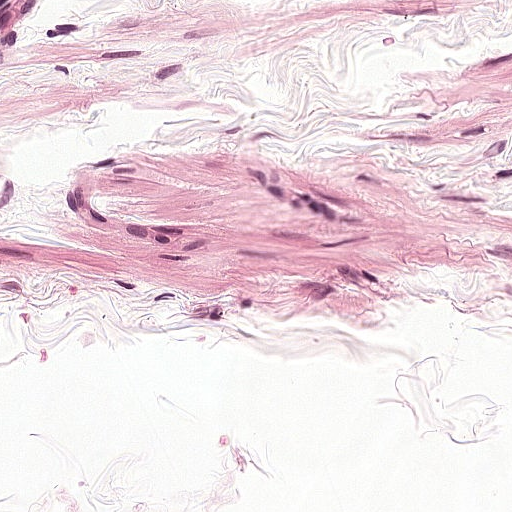
A 0.25-mm field of an H&E-stained sentinel lymph node from a breast-cancer patient (whole-slide image), shown at about 20×.